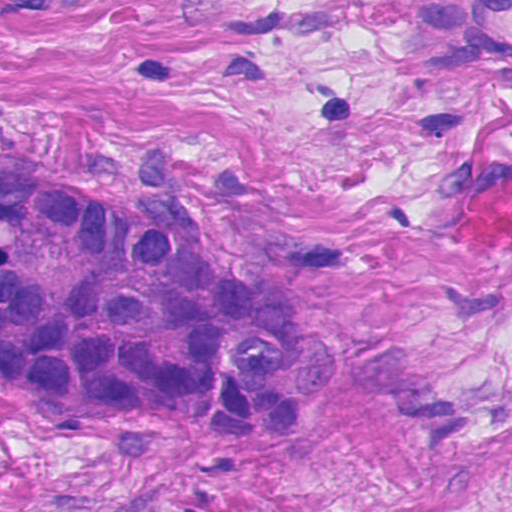
This is a crop of a whole-slide image: an H&E-stained breast-cancer sentinel lymph node section at roughly 40× magnification (the crop spans about 0.12 mm).
The outlined metastatic tumour's edge, as a closed clockwise path of 8 points: (0, 145), (244, 254), (304, 296), (344, 357), (313, 422), (239, 441), (94, 425), (0, 387).
The annotated tumour makes up about 25% of the crop.